Question: 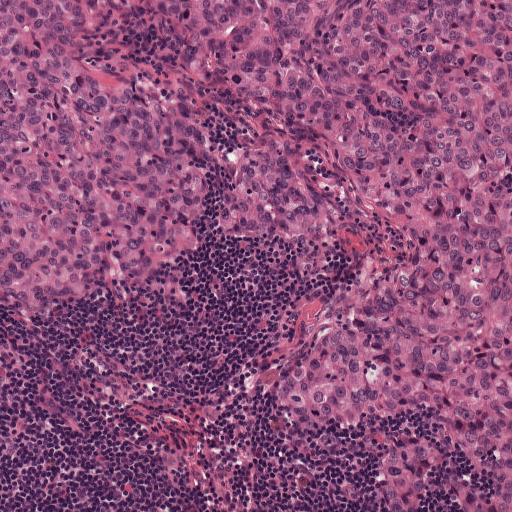
Lymph node section stained with H&E, from a whole-slide image of a breast-cancer sentinel node. Magnification about 10×, about 0.5 mm across the frame.
Estimate the proportion of this field that is metastatic tumour.

Choices:
 (A) about 50% or more
 (B) about 25% to 45%
 (C) about 10% to 20%
 (D) about 5% or less
 (E) none: no tumour is outlined

Answer: (A) about 50% or more
About 75% of the field is tumour.
Metastatic tumour outline, simplified to 16 points and listed clockwise in crop pixels (x, y): (0, 0), (511, 0), (511, 511), (371, 511), (353, 439), (308, 452), (275, 418), (279, 372), (321, 290), (354, 258), (298, 268), (208, 244), (200, 284), (165, 314), (26, 318), (0, 302).